Question: 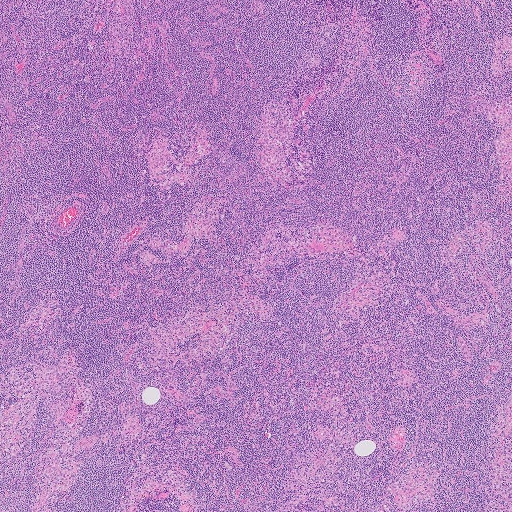
At roughly what magnification is this field shown?

Choices:
 (A) about 20×
 (B) about 5×
 (C) about 2.5×
 (D) about 10×
 (E) about 40×

Answer: (C) about 2.5×
H&E-stained section of a sentinel lymph node (breast cancer), from a whole-slide image, viewed at about 2.5×: the field is about 2.0 mm across.